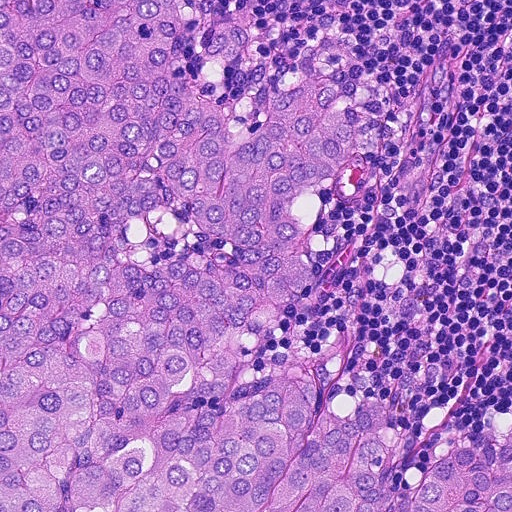
Lymph node section stained with H&E, from a whole-slide image of a breast-cancer sentinel node. Magnification about 20×, about 0.23 mm across the frame.
This field holds annotated metastatic tumour.
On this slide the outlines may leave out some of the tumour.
Boundaries of two metastatic tumour regions, simplified and listed clockwise, largest first: region 1: (0, 0), (181, 0), (174, 74), (226, 109), (245, 144), (280, 90), (310, 76), (340, 92), (358, 153), (308, 190), (295, 219), (313, 278), (260, 312), (224, 396), (300, 348), (322, 407), (350, 420), (376, 400), (406, 411), (412, 441), (381, 508), (0, 511); region 2: (511, 424), (511, 511), (395, 511), (411, 483), (465, 446).
About 60% of the image area is annotated as tumour.